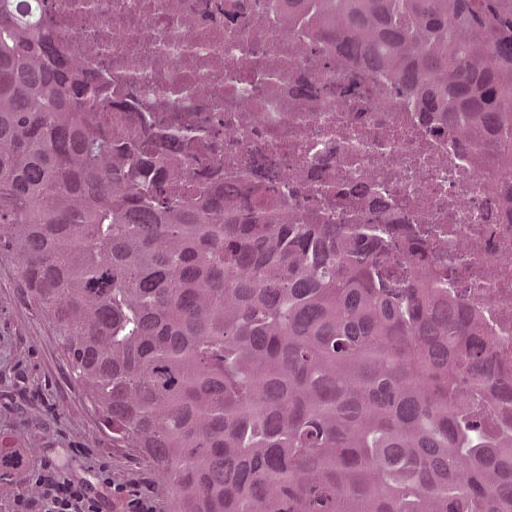
Lymph node section stained with H&E, from a whole-slide image of a breast-cancer sentinel node. Magnification about 20×, about 0.25 mm across the frame.
Metastatic tumour outline, simplified to 6 points and listed clockwise in crop pixels (x, y): (0, 0), (511, 0), (511, 511), (159, 511), (44, 342), (0, 309).
The annotated tumour makes up about 95% of the crop.